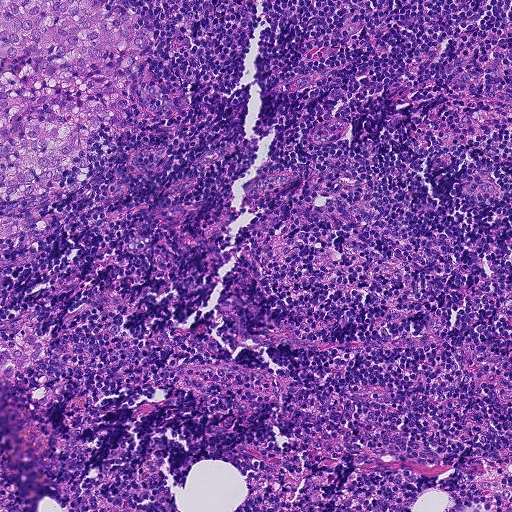
Lymph node section stained with H&E, from a whole-slide image of a breast-cancer sentinel node. Magnification about 10×, about 0.46 mm across the frame.
Outlines of three tumour regions, largest first (closed clockwise paths, crop pixels): region 1: (0, 0), (109, 0), (106, 10), (114, 4), (126, 8), (142, 26), (150, 49), (134, 74), (125, 120), (90, 134), (88, 172), (77, 188), (0, 202); region 2: (23, 313), (33, 319), (44, 339), (46, 349), (44, 360), (23, 368), (6, 381), (0, 378), (0, 321); region 3: (12, 218), (26, 220), (29, 228), (0, 243), (0, 219).
Tumour covers about 10% of the frame.